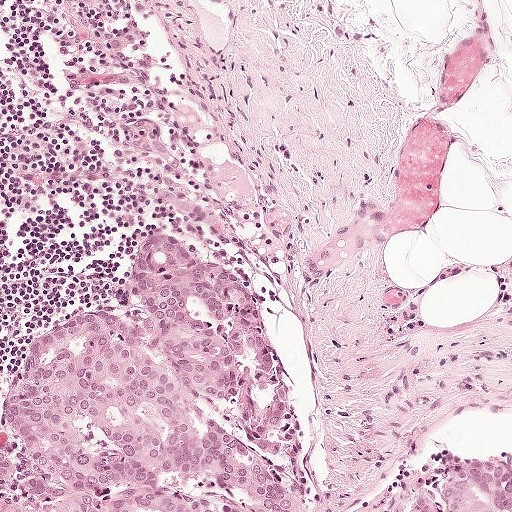
This is a crop of a whole-slide image: an H&E-stained breast-cancer sentinel lymph node section at roughly 10× magnification (the crop spans about 0.5 mm).
Two metastatic tumour regions, each outlined as a closed clockwise path in crop pixels (x, y), largest first: region 1: (172, 238), (218, 248), (300, 416), (302, 511), (0, 511), (0, 388), (14, 356), (74, 317), (132, 318), (127, 286), (144, 245); region 2: (483, 460), (511, 470), (511, 511), (411, 511), (416, 508), (427, 485), (463, 464).
About 25% of the image area is annotated as tumour.